Question: 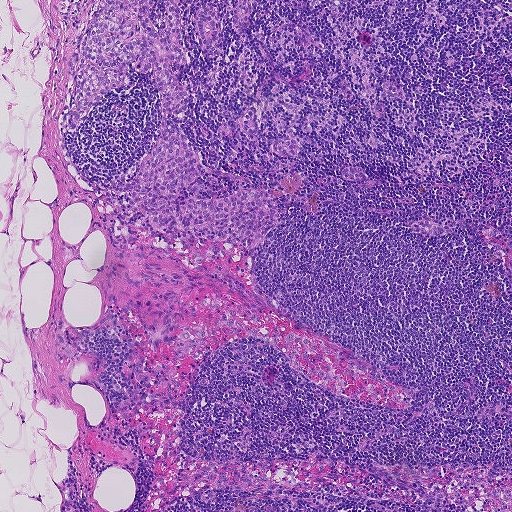
A 0.93-mm field of an H&E-stained sentinel lymph node from a breast-cancer patient (whole-slide image), shown at about 5×.
What fraction of the image area is metastatic tumour?

Choices:
 (A) about 10% to 20%
 (B) about 5% or less
 (C) about 25% to 45%
 (D) none: no tumour is outlined
 (E) about 50% or more

Answer: (A) about 10% to 20%
About 10% of the field is tumour.
Boundaries of two metastatic tumour regions, simplified and listed clockwise, largest first: region 1: (175, 0), (190, 62), (170, 66), (188, 98), (186, 116), (172, 117), (174, 122), (182, 127), (209, 169), (228, 175), (195, 178), (188, 194), (216, 200), (270, 190), (294, 175), (304, 176), (292, 194), (319, 194), (316, 216), (278, 198), (275, 226), (248, 251), (218, 241), (167, 246), (125, 230), (104, 188), (155, 145), (161, 118), (152, 69), (129, 68), (131, 89), (105, 94), (75, 132), (62, 124), (74, 40), (101, 6); region 2: (203, 0), (206, 0), (206, 10), (216, 11), (218, 21), (220, 23), (221, 51), (216, 55), (206, 54), (204, 52), (196, 24), (197, 15), (204, 9).